This is a crop of a whole-slide image: an H&E-stained breast-cancer sentinel lymph node section at roughly 10× magnification (the crop spans about 0.5 mm).
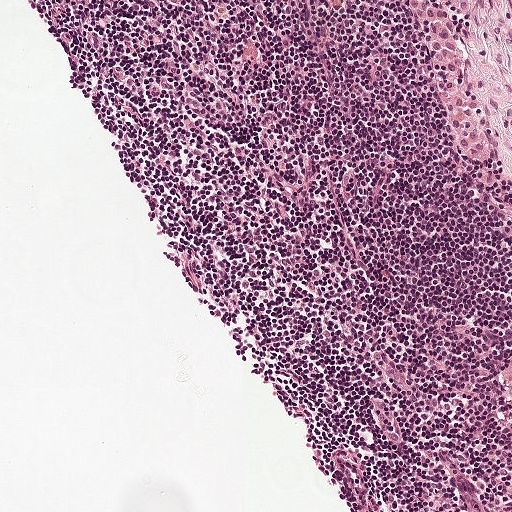
Question: Does this lymph node field contain metastatic tumour?
Answer: No. No metastatic tumour is outlined in this field.